Image:
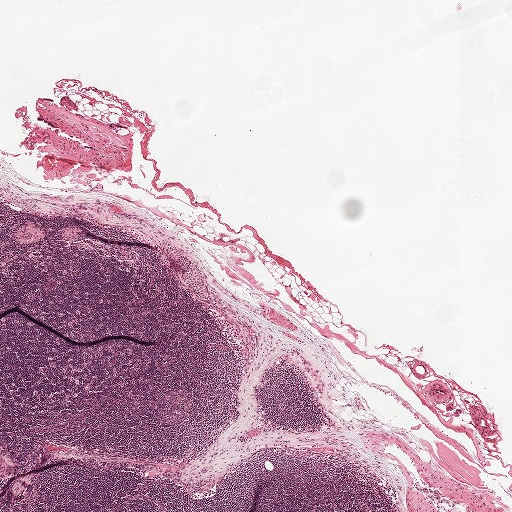
H&E-stained section of a sentinel lymph node (breast cancer), from a whole-slide image, viewed at about 2.5×: the field is about 2.0 mm across.
Question:
Does this lymph node field contain metastatic tumour?
Answer:
Yes.
Metastatic tumour outline, simplified to 12 points and listed clockwise in crop pixels (x, y): (165, 241), (170, 243), (202, 271), (210, 290), (211, 302), (210, 305), (198, 302), (189, 288), (184, 284), (178, 263), (168, 254), (162, 242).
Under 5% of this field is tumour.